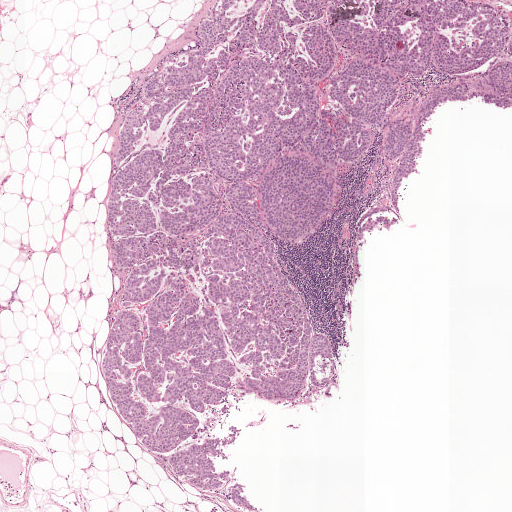
H&E-stained section of a sentinel lymph node (breast cancer), from a whole-slide image, viewed at about 2.5×: the field is about 2.0 mm across.
Two metastatic tumour regions, each outlined as a closed clockwise path in crop pixels (x, y), largest first: region 1: (222, 1), (511, 19), (511, 112), (436, 113), (407, 221), (366, 234), (363, 274), (356, 273), (356, 224), (391, 205), (378, 135), (342, 162), (325, 225), (273, 236), (344, 378), (340, 399), (245, 396), (213, 430), (243, 430), (216, 462), (258, 511), (147, 449), (101, 366), (119, 115); region 2: (289, 422), (301, 424), (299, 429), (293, 430), (284, 428).
Tumour covers about 45% of the frame.